Question: 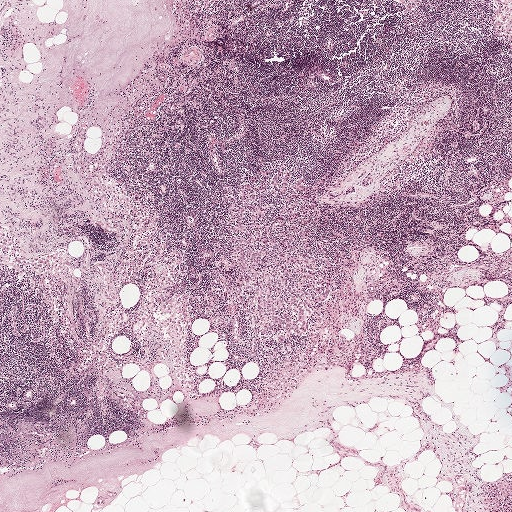
Lymph node section stained with H&E, from a whole-slide image of a breast-cancer sentinel node. Magnification about 2.5×, about 2.0 mm across the frame.
Roughly what share of this field is metastatic tumour?

Choices:
 (A) about 5% or less
 (B) about 10% to 20%
 (C) none: no tumour is outlined
 (D) about 25% to 45%
 (E) about 50% or more

Answer: (A) about 5% or less
Tumour region outline (a closed clockwise path, crop pixels): (277, 170), (293, 173), (293, 188), (296, 179), (307, 176), (304, 184), (319, 186), (321, 219), (310, 246), (326, 284), (331, 280), (326, 299), (314, 303), (307, 332), (299, 334), (296, 328), (285, 343), (259, 337), (222, 286), (237, 275), (224, 197), (241, 204), (243, 184), (271, 182).
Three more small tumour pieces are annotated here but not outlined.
About 5% of the field is tumour.